Question: 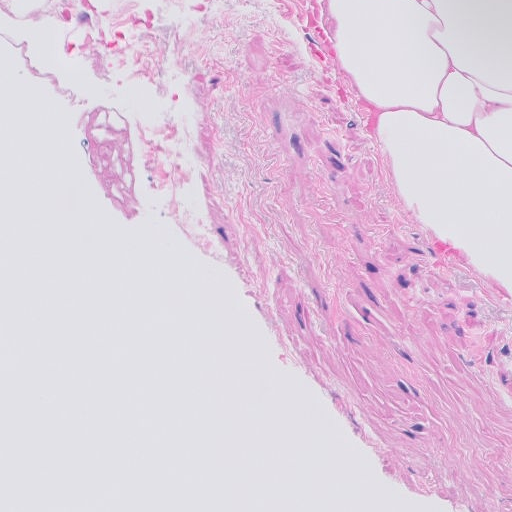
About what magnification does this crop show?

Choices:
 (A) about 40×
 (B) about 2.5×
 (C) about 20×
 (D) about 10×
 (E) about 5×

Answer: (C) about 20×
Lymph node section stained with H&E, from a whole-slide image of a breast-cancer sentinel node. Magnification about 20×, about 0.26 mm across the frame.